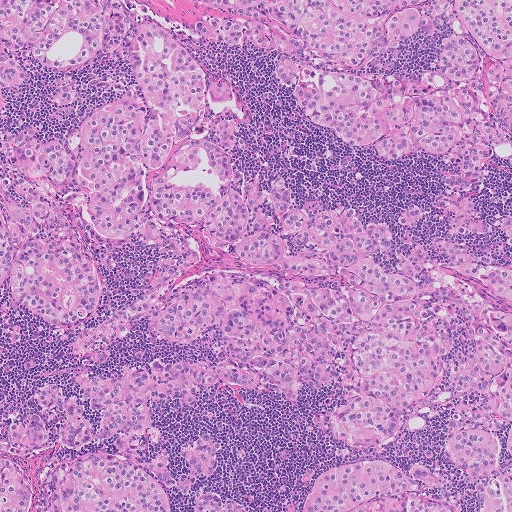
Lymph node section stained with H&E, from a whole-slide image of a breast-cancer sentinel node. Magnification about 5×, about 1.0 mm across the frame.
Boundaries of three metastatic tumour regions, simplified and listed clockwise, largest first: region 1: (0, 0), (130, 0), (231, 78), (233, 163), (511, 263), (511, 511), (473, 511), (442, 389), (387, 447), (327, 438), (324, 388), (158, 407), (175, 458), (224, 447), (213, 472), (253, 511), (0, 511), (0, 418), (65, 368), (0, 332), (20, 304), (0, 302); region 2: (187, 0), (511, 0), (511, 178), (488, 189), (511, 209), (511, 243), (423, 232), (400, 215), (425, 204), (447, 221), (437, 194), (440, 166), (303, 133), (260, 57), (208, 38); region 3: (335, 460), (394, 460), (423, 464), (449, 473), (450, 501), (454, 511), (273, 511), (287, 481), (315, 481).
The annotated tumour makes up about 85% of the crop.